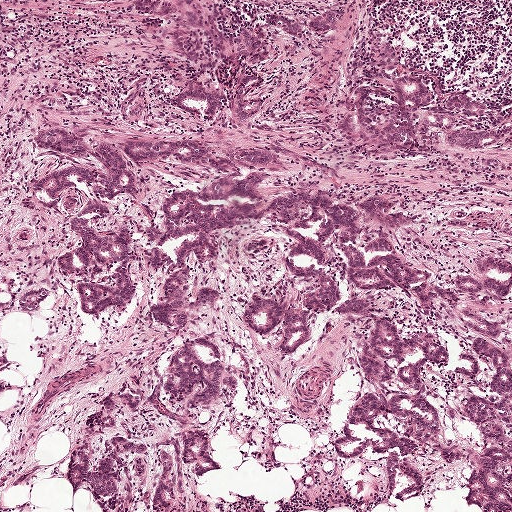
A 1-mm field of an H&E-stained sentinel lymph node from a breast-cancer patient (whole-slide image), shown at about 5×.
The eight largest tumour regions' boundaries, simplified and listed clockwise, largest first: region 1: (287, 187), (359, 200), (392, 194), (414, 220), (406, 230), (385, 235), (387, 240), (436, 285), (474, 253), (511, 256), (511, 288), (506, 300), (478, 294), (463, 296), (460, 306), (434, 301), (431, 319), (406, 306), (391, 288), (349, 288), (333, 270), (338, 302), (332, 312), (317, 315), (310, 345), (292, 355), (273, 352), (247, 331), (242, 306), (255, 292), (298, 310), (314, 289), (287, 269), (291, 241), (266, 219), (269, 201); region 2: (62, 125), (83, 142), (122, 152), (122, 141), (132, 137), (182, 135), (222, 152), (264, 149), (274, 157), (275, 180), (259, 191), (255, 220), (211, 239), (204, 266), (182, 262), (187, 285), (211, 287), (218, 298), (174, 333), (144, 311), (156, 284), (145, 264), (158, 237), (155, 207), (160, 195), (219, 178), (128, 160), (131, 194), (108, 200), (69, 175), (59, 200), (39, 198), (32, 183), (44, 174), (106, 168), (92, 158), (43, 151), (30, 141), (33, 130); region 3: (352, 296), (378, 303), (408, 334), (443, 338), (454, 361), (444, 371), (430, 368), (422, 391), (460, 463), (442, 464), (421, 446), (406, 458), (427, 487), (400, 504), (384, 496), (385, 456), (364, 449), (346, 463), (328, 448), (352, 402), (372, 391), (360, 376), (368, 326), (336, 311); region 4: (363, 38), (382, 38), (396, 48), (406, 68), (425, 75), (450, 95), (479, 100), (498, 112), (511, 108), (511, 150), (472, 158), (427, 139), (420, 142), (410, 162), (399, 167), (380, 168), (357, 158), (339, 137), (348, 56), (353, 45); region 5: (126, 0), (172, 0), (197, 10), (220, 1), (298, 16), (327, 8), (332, 12), (332, 24), (328, 32), (303, 31), (292, 37), (260, 22), (264, 54), (253, 66), (261, 79), (239, 93), (248, 97), (261, 94), (255, 114), (247, 119), (227, 116), (230, 85), (238, 63), (223, 58), (214, 60), (211, 66), (221, 100), (214, 116), (204, 121), (168, 106), (168, 100), (187, 80), (190, 66), (159, 26), (128, 9); region 6: (463, 316), (504, 325), (507, 330), (503, 344), (488, 341), (511, 356), (511, 427), (508, 436), (511, 438), (511, 511), (478, 511), (464, 503), (482, 447), (479, 431), (466, 406), (471, 396), (490, 394), (485, 385), (454, 369), (457, 355), (470, 349), (475, 336), (481, 338), (461, 325); region 7: (82, 202), (104, 204), (111, 212), (90, 226), (98, 234), (114, 227), (130, 230), (129, 268), (134, 295), (125, 306), (82, 313), (75, 296), (75, 279), (110, 285), (117, 260), (78, 277), (67, 277), (57, 269), (60, 257), (78, 243), (71, 225); region 8: (136, 385), (150, 396), (148, 404), (138, 410), (120, 410), (118, 421), (93, 440), (88, 451), (91, 468), (96, 463), (96, 452), (110, 440), (128, 438), (144, 444), (149, 450), (142, 454), (124, 455), (121, 458), (116, 473), (121, 495), (108, 500), (99, 497), (92, 487), (79, 485), (69, 488), (68, 471), (71, 453), (81, 437), (87, 418), (118, 391).
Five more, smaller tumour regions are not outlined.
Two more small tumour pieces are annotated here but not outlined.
The annotated tumour makes up about 40% of the crop.